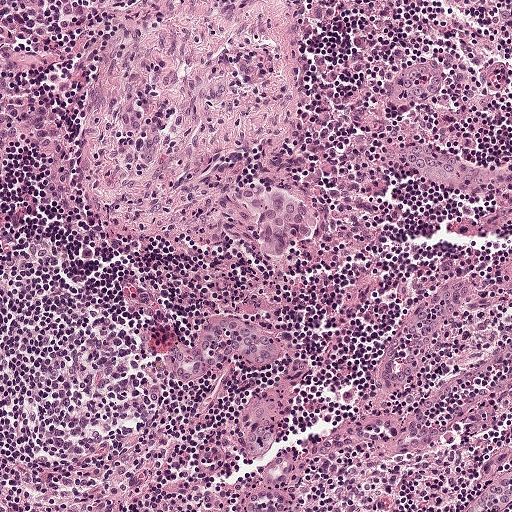
A 0.5-mm field of an H&E-stained sentinel lymph node from a breast-cancer patient (whole-slide image), shown at about 10×.
Tumour region outline (a closed clockwise path, crop pixels): (260, 178), (280, 184), (288, 191), (320, 207), (318, 238), (311, 244), (298, 244), (274, 263), (264, 262), (254, 246), (251, 220), (230, 208), (230, 188), (242, 179).
Under 5% of the image area is annotated as tumour.